H&E-stained section of a sentinel lymph node (breast cancer), from a whole-slide image, viewed at about 2.5×: the field is about 2.0 mm across.
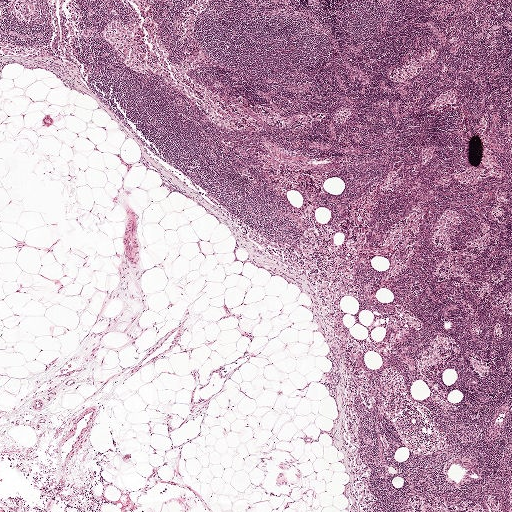
Question: Is there metastatic carcinoma in this field?
Answer: No. No metastatic tumour is outlined in this field.